Lymph node section stained with H&E, from a whole-slide image of a breast-cancer sentinel node. Magnification about 10×, about 0.46 mm across the frame.
Question: 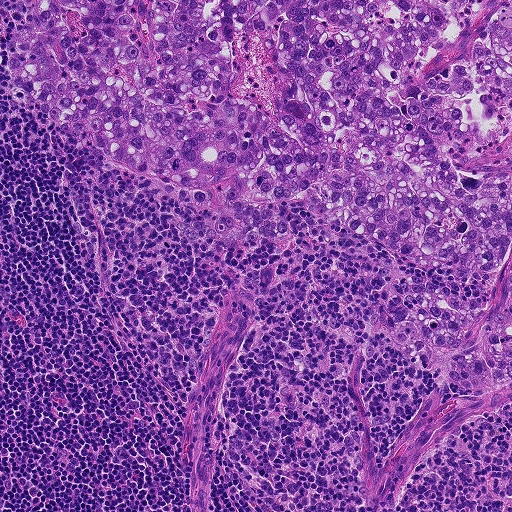
What fraction of the image area is metastatic tumour?

Choices:
 (A) about 25% to 45%
 (B) about 5% or less
 (C) about 10% to 20%
 (D) none: no tumour is outlined
 (E) about 50% or more

Answer: (A) about 25% to 45%
About 45% of the field is tumour.
Tumour region outline (a closed clockwise path, crop pixels): (24, 0), (511, 0), (511, 391), (451, 385), (431, 361), (389, 342), (378, 314), (402, 304), (393, 292), (412, 270), (466, 298), (488, 293), (474, 286), (282, 200), (268, 204), (296, 232), (284, 240), (232, 249), (179, 234), (174, 222), (217, 212), (79, 146), (8, 95).